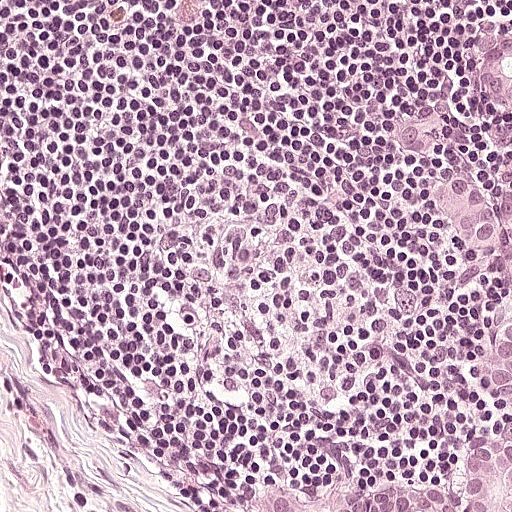
H&E-stained section of a sentinel lymph node (breast cancer), from a whole-slide image, viewed at about 20×: the field is about 0.25 mm across.
Question: Which parts of this field are metastatic tumour?
Answer: Tumour region outline (a closed clockwise path, crop pixels): (511, 0), (511, 511), (270, 511), (270, 496), (284, 488), (346, 488), (434, 503), (466, 494), (479, 479), (484, 464), (482, 262), (446, 224), (401, 146), (416, 114), (446, 114), (460, 129), (482, 136), (506, 134), (473, 70), (473, 1).
About 10% of the image area is annotated as tumour.